H&E-stained section of a sentinel lymph node (breast cancer), from a whole-slide image, viewed at about 10×: the field is about 0.46 mm across.
Question: 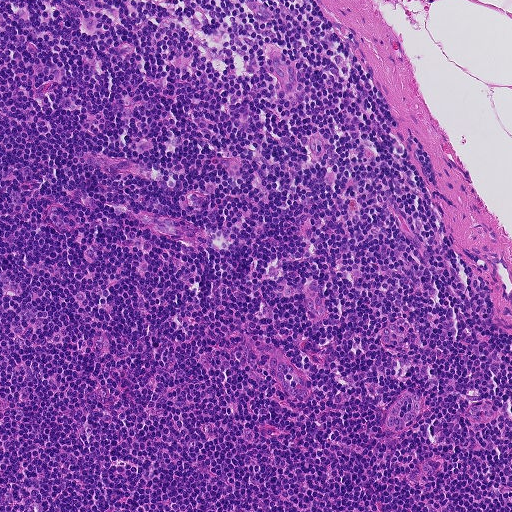
Roughly what share of this field is metastatic tumour?

Choices:
 (A) about 25% to 45%
 (B) about 5% or less
 (C) none: no tumour is outlined
 (D) about 10% to 20%
 (E) about 50% or more

Answer: (C) none: no tumour is outlined
No metastatic tumour is outlined in this field.